Lymph node section stained with H&E, from a whole-slide image of a breast-cancer sentinel node. Magnification about 5×, about 1 mm across the frame.
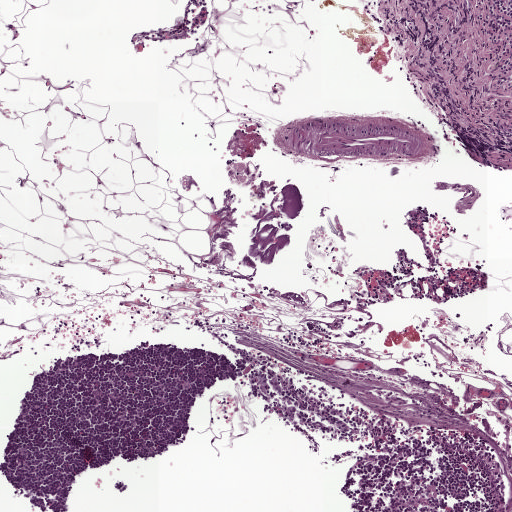
Boundaries of three metastatic tumour regions, simplified and listed clockwise, largest first: region 1: (266, 373), (270, 378), (276, 378), (280, 388), (279, 392), (272, 392), (272, 395), (264, 396), (259, 388), (258, 375); region 2: (387, 392), (405, 394), (414, 401), (404, 407), (382, 402); region 3: (281, 405), (297, 406), (299, 410), (294, 419), (287, 416), (285, 414).
The annotated tumour makes up under 5% of the crop.